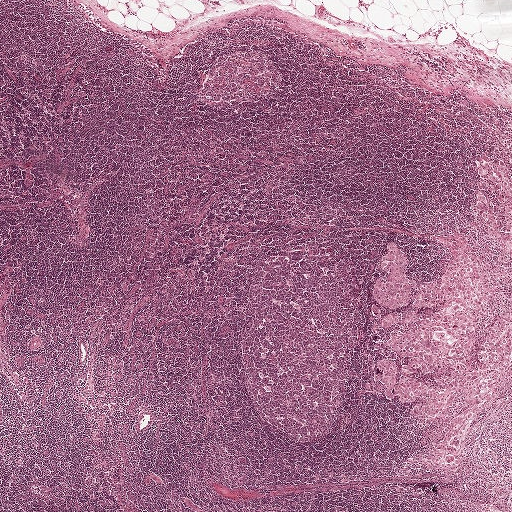
Lymph node section stained with H&E, from a whole-slide image of a breast-cancer sentinel node. Magnification about 2.5×, about 2.0 mm across the frame.
Metastatic tumour outline, simplified to 23 points and listed clockwise in crop pixels (x, y): (484, 149), (504, 149), (511, 151), (511, 359), (460, 470), (425, 476), (405, 468), (420, 429), (402, 405), (364, 384), (376, 352), (372, 285), (382, 275), (378, 257), (389, 239), (398, 242), (419, 278), (434, 278), (449, 260), (452, 235), (491, 255), (476, 206), (474, 158).
The annotated tumour makes up about 10% of the crop.